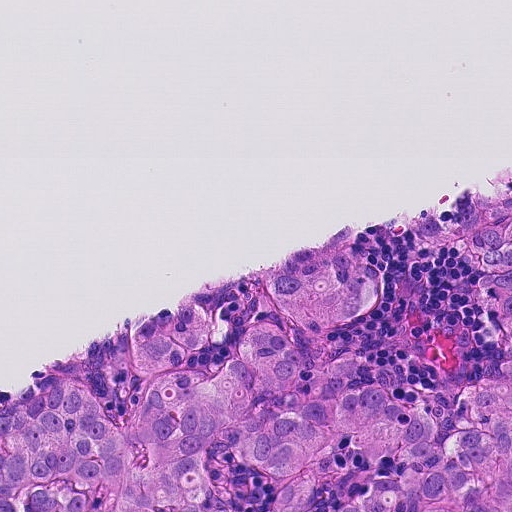
Lymph node section stained with H&E, from a whole-slide image of a breast-cancer sentinel node. Magnification about 20×, about 0.23 mm across the frame.
This field holds annotated metastatic tumour.
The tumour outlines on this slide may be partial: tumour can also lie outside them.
The outlined metastatic tumour's edge, as a closed clockwise path of 24 points: (511, 181), (511, 511), (0, 511), (0, 393), (62, 370), (120, 424), (130, 316), (204, 301), (215, 338), (192, 371), (224, 366), (280, 319), (260, 284), (282, 252), (320, 245), (388, 276), (311, 356), (388, 376), (444, 427), (453, 382), (493, 373), (493, 312), (474, 264), (406, 212).
About 35% of the image area is annotated as tumour.